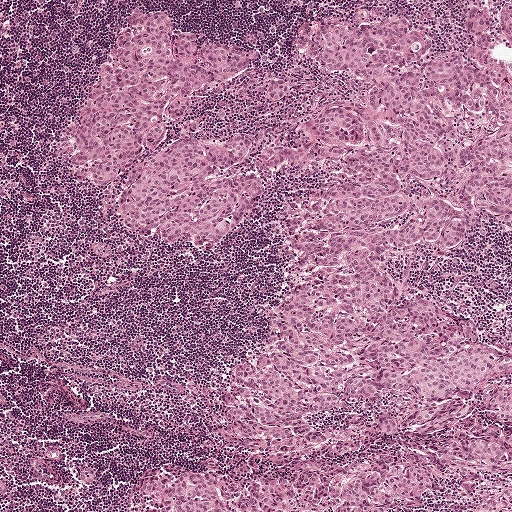
This is a crop of a whole-slide image: an H&E-stained breast-cancer sentinel lymph node section at roughly 5× magnification (the crop spans about 1 mm).
Metastatic tumour is annotated in this field.
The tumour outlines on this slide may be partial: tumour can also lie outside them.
Boundaries of three metastatic tumour regions, simplified and listed clockwise, largest first: region 1: (380, 149), (407, 197), (464, 221), (460, 245), (383, 253), (404, 296), (472, 318), (511, 354), (511, 424), (474, 412), (336, 457), (326, 442), (275, 452), (222, 434), (220, 392), (271, 345), (269, 319), (301, 275), (285, 246), (347, 183), (347, 157); region 2: (130, 10), (167, 13), (177, 31), (198, 32), (201, 48), (240, 47), (254, 50), (262, 59), (195, 94), (188, 115), (172, 122), (170, 140), (147, 149), (116, 182), (92, 188), (72, 175), (66, 142); region 3: (240, 133), (252, 143), (227, 175), (256, 173), (264, 180), (264, 191), (254, 210), (229, 244), (204, 251), (186, 240), (173, 244), (120, 225), (116, 201), (135, 163), (179, 140), (219, 139).
The annotated tumour makes up about 30% of the crop.